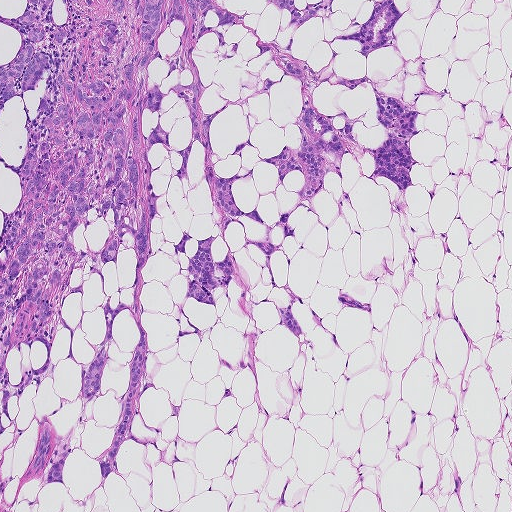
Lymph node section stained with H&E, from a whole-slide image of a breast-cancer sentinel node. Magnification about 5×, about 0.93 mm across the frame.
Question: Describe where the metastatic carcinoma lies in this crop.
Answer: Outlines of two tumour regions, largest first (closed clockwise paths, crop pixels): region 1: (371, 0), (394, 0), (397, 8), (402, 16), (389, 31), (395, 36), (400, 55), (396, 50), (390, 47), (366, 57), (355, 50), (360, 45), (354, 42), (329, 38), (349, 34), (362, 27), (370, 16); region 2: (269, 0), (294, 0), (296, 10), (303, 7), (304, 2), (311, 3), (320, 0), (332, 0), (332, 16), (322, 20), (317, 16), (311, 19), (300, 26), (296, 31), (291, 26), (289, 12), (271, 4).
One more annotated tumour region covers about 30% of the frame and lies mostly in its top left.
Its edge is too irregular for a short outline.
The annotated tumour makes up about 30% of the crop.